This is a crop of a whole-slide image: an H&E-stained breast-cancer sentinel lymph node section at roughly 5× magnification (the crop spans about 1 mm).
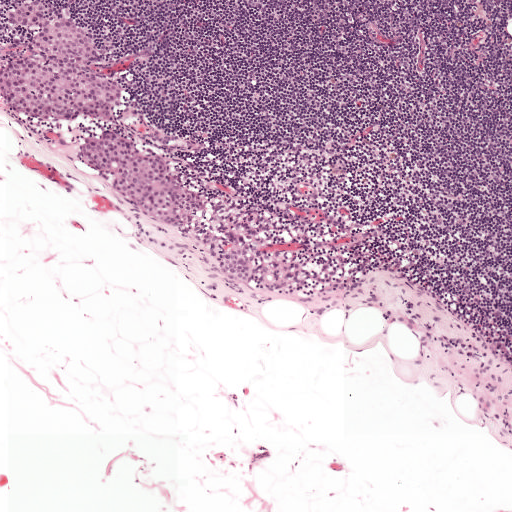
Question: Where is the metastatic tumour in this field? Give each region's outline as (x, y) pixel points.
Answer: Boundaries of three metastatic tumour regions, simplified and listed clockwise, largest first: region 1: (55, 0), (92, 36), (118, 80), (121, 93), (114, 116), (90, 127), (26, 118), (5, 103), (0, 92), (0, 64), (7, 58), (30, 54), (34, 27), (9, 26), (2, 15), (6, 2); region 2: (114, 130), (140, 139), (174, 162), (204, 190), (209, 202), (204, 214), (183, 229), (171, 228), (124, 204), (78, 158), (78, 146), (87, 137); region 3: (241, 247), (252, 251), (257, 262), (255, 276), (246, 285), (234, 287), (222, 282), (217, 269), (220, 256), (228, 248).
The annotated tumour makes up about 5% of the crop.